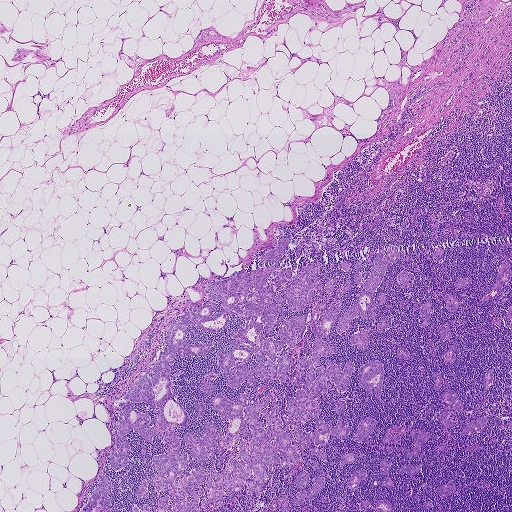
H&E-stained section of a sentinel lymph node (breast cancer), from a whole-slide image, viewed at about 2.5×: the field is about 1.9 mm across.
Eight metastatic tumour regions, each outlined as a closed clockwise path in crop pixels (x, y), largest first: region 1: (394, 245), (398, 253), (398, 258), (396, 262), (388, 261), (375, 295), (376, 309), (374, 311), (376, 315), (375, 320), (372, 320), (369, 314), (365, 318), (358, 317), (353, 319), (350, 328), (343, 333), (338, 334), (336, 329), (336, 321), (351, 306), (364, 287), (361, 288), (357, 286), (354, 279), (356, 263), (361, 262), (358, 271), (363, 282), (374, 266), (373, 261), (376, 253), (379, 253), (380, 250), (385, 255), (387, 247); region 2: (375, 360), (380, 361), (383, 368), (380, 400), (360, 386), (358, 381), (359, 368), (363, 364); region 3: (106, 474), (110, 483), (109, 494), (111, 505), (109, 511), (80, 511), (98, 485), (100, 478); region 4: (505, 261), (507, 262), (509, 267), (508, 280), (502, 286), (500, 294), (491, 300), (483, 301), (481, 300), (482, 297), (495, 283), (500, 264); region 5: (314, 476), (320, 476), (324, 479), (324, 484), (314, 498), (309, 500), (305, 498), (304, 503), (302, 505), (294, 505), (292, 503), (293, 501), (298, 499), (296, 497), (298, 492), (309, 490); region 6: (370, 417), (375, 420), (376, 425), (366, 441), (355, 441), (350, 439), (362, 419); region 7: (415, 428), (421, 429), (429, 433), (430, 435), (420, 448), (417, 456), (409, 457), (407, 455), (412, 449), (413, 438), (408, 434), (409, 432), (412, 429); region 8: (452, 389), (461, 401), (463, 409), (453, 411), (444, 406), (440, 396), (444, 392).
One more annotated tumour region covers about 10% of the frame and lies mostly in its bottom half.
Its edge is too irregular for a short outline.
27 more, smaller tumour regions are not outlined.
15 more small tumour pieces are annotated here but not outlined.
Tumour covers about 15% of the frame.